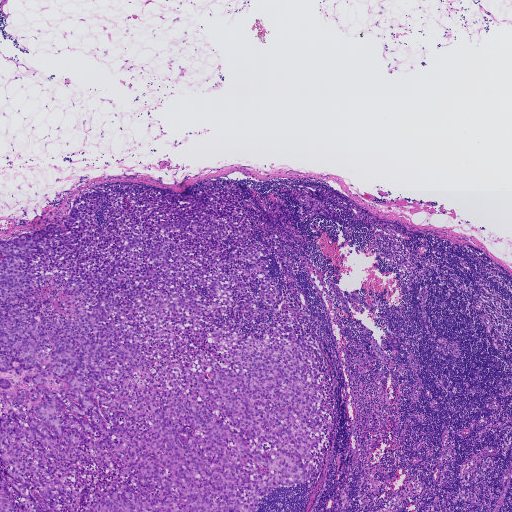
This is a crop of a whole-slide image: an H&E-stained breast-cancer sentinel lymph node section at roughly 2.5× magnification (the crop spans about 1.9 mm).
Boundaries of two metastatic tumour regions, simplified and listed clockwise, largest first: region 1: (98, 190), (100, 226), (114, 193), (236, 196), (283, 299), (259, 298), (254, 324), (239, 303), (212, 331), (261, 337), (297, 308), (334, 389), (323, 469), (255, 511), (0, 511), (0, 379), (31, 389), (26, 372), (0, 371), (0, 240); region 2: (223, 181), (230, 182), (236, 184), (241, 188), (244, 194), (241, 198), (237, 198), (234, 194), (233, 190), (225, 188), (221, 184).
The annotated tumour makes up about 35% of the crop.